This is a crop of a whole-slide image: an H&E-stained breast-cancer sentinel lymph node section at roughly 20× magnification (the crop spans about 0.25 mm).
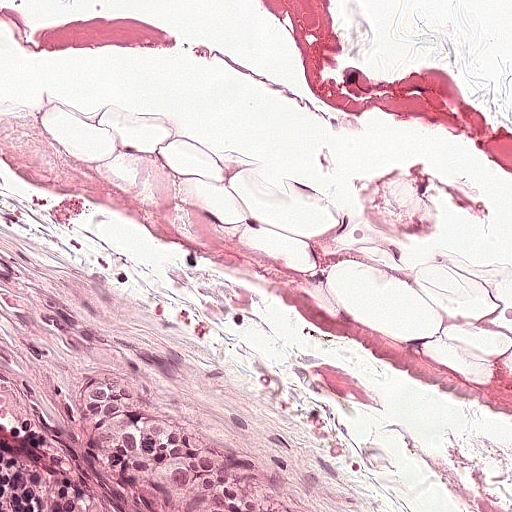
The outlined metastatic tumour's edge, as a closed clockwise path of 16 points: (106, 386), (146, 401), (176, 420), (194, 442), (220, 453), (251, 494), (259, 495), (272, 511), (159, 511), (144, 506), (128, 495), (112, 473), (96, 444), (94, 424), (84, 416), (81, 400).
About 5% of the image area is annotated as tumour.